Question: 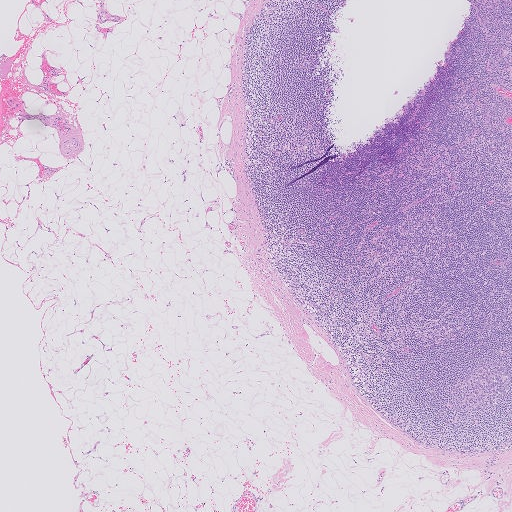
Which magnification is this H&E lymph node field most likely shown at?

Choices:
 (A) about 40×
 (B) about 20×
 (C) about 5×
 (D) about 2.5×
 (E) about 10×

Answer: (D) about 2.5×
Lymph node section stained with H&E, from a whole-slide image of a breast-cancer sentinel node. Magnification about 2.5×, about 2.0 mm across the frame.